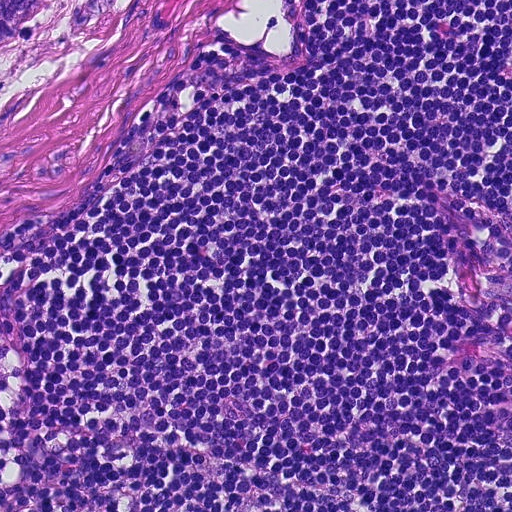
Lymph node section stained with H&E, from a whole-slide image of a breast-cancer sentinel node. Magnification about 20×, about 0.23 mm across the frame.
Question: Describe where the metastatic carcinoma lies in this crop.
Answer: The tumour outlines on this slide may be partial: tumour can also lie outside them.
Boundaries of two metastatic tumour regions, simplified and listed clockwise, largest first: region 1: (0, 0), (235, 0), (204, 49), (144, 108), (96, 185), (0, 265); region 2: (0, 338), (10, 347), (14, 368), (3, 388), (0, 389).
About 15% of the image area is annotated as tumour.